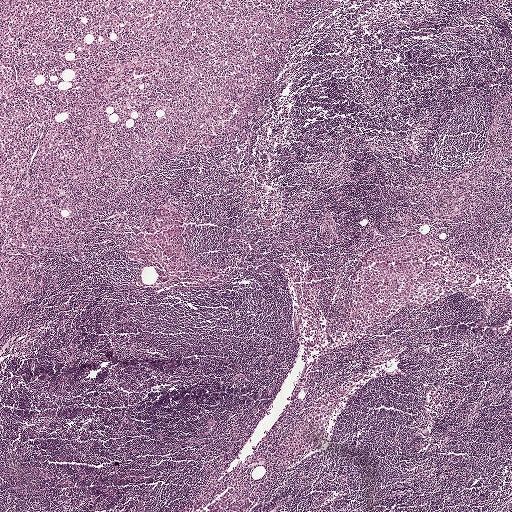
H&E-stained section of a sentinel lymph node (breast cancer), from a whole-slide image, viewed at about 2.5×: the field is about 2.0 mm across.
Question: Where is the metastatic tumour in this field? Give each region's outline as (x, y) pixel points.
Answer: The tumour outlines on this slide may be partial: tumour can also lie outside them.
Boundaries of three metastatic tumour regions, simplified and listed clockwise, largest first: region 1: (0, 0), (182, 0), (177, 17), (163, 36), (131, 56), (117, 33), (95, 34), (89, 30), (87, 17), (76, 17), (72, 24), (72, 39), (64, 52), (43, 65), (33, 63), (0, 44); region 2: (198, 74), (230, 76), (237, 82), (237, 90), (205, 130), (162, 153), (129, 181), (102, 195), (107, 177), (125, 155), (128, 142), (141, 124), (149, 100), (161, 93), (183, 90); region 3: (409, 265), (441, 279), (453, 281), (455, 289), (453, 293), (432, 303), (405, 306), (379, 325), (354, 325), (348, 322), (346, 315), (349, 293), (357, 272), (365, 269).
The annotated tumour makes up about 5% of the crop.